Question: 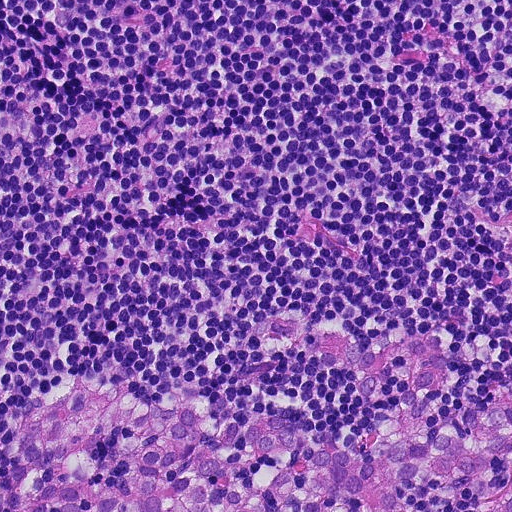
Lymph node section stained with H&E, from a whole-slide image of a breast-cancer sentinel node. Magnification about 20×, about 0.23 mm across the frame.
Roughly what share of this field is metastatic tumour?

Choices:
 (A) about 50% or more
 (B) about 10% to 20%
 (C) none: no tumour is outlined
 (D) about 5% or less
 (E) about 25% to 45%

Answer: (B) about 10% to 20%
About 20% of the field is tumour.
Tumour region outline (a closed clockwise path, crop pixels): (430, 330), (452, 360), (424, 428), (511, 382), (511, 511), (10, 511), (31, 416), (66, 381), (116, 380), (162, 404), (286, 406), (327, 434), (374, 450), (408, 432), (416, 414), (402, 400), (404, 380), (386, 374), (381, 392), (360, 398), (334, 344).